Image:
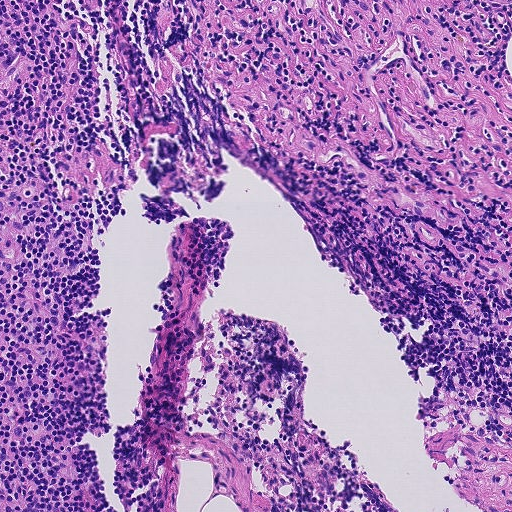
H&E-stained section of a sentinel lymph node (breast cancer), from a whole-slide image, viewed at about 10×: the field is about 0.46 mm across.
Question:
Is there metastatic carcinoma in this field?
Answer:
No, this field holds no outlined metastasis.